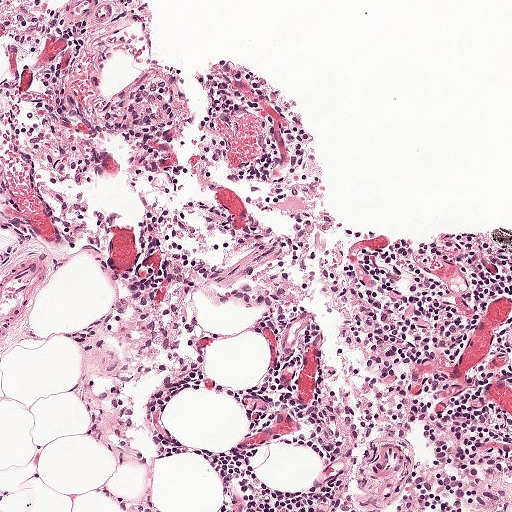
H&E-stained section of a sentinel lymph node (breast cancer), from a whole-slide image, viewed at about 10×: the field is about 0.5 mm across.
Question: Is any metastatic breast cancer visible in this crop?
Answer: No, this field holds no outlined metastasis.